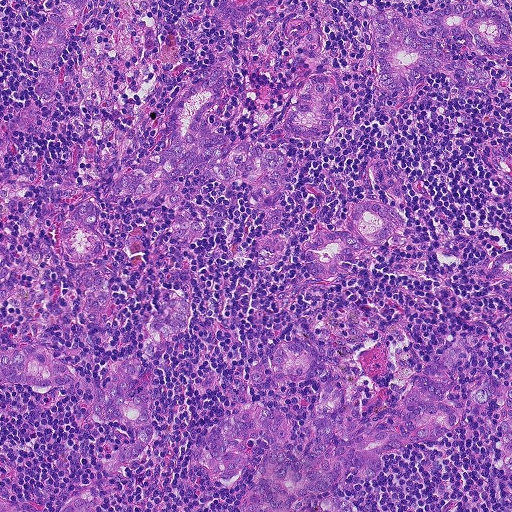
H&E-stained section of a sentinel lymph node (breast cancer), from a whole-slide image, viewed at about 10×: the field is about 0.46 mm across.
Outlines of the eight largest metastatic tumour regions, each a closed clockwise path in crop pixels (x, y), largest first: region 1: (467, 332), (451, 367), (445, 403), (463, 410), (454, 426), (386, 458), (383, 476), (366, 481), (350, 471), (325, 496), (342, 498), (356, 511), (312, 511), (308, 496), (292, 511), (238, 511), (264, 442), (246, 439), (244, 475), (229, 484), (212, 478), (199, 464), (197, 445), (204, 428), (254, 403), (290, 418), (296, 435), (320, 378), (286, 383), (271, 371), (268, 353), (280, 340), (298, 334), (316, 341), (343, 386), (339, 404), (364, 391), (362, 418), (396, 406), (430, 362); region 2: (220, 69), (226, 79), (225, 94), (219, 108), (206, 116), (211, 131), (273, 150), (286, 159), (290, 173), (279, 202), (287, 246), (280, 260), (266, 265), (252, 258), (253, 243), (264, 224), (264, 208), (254, 207), (245, 178), (229, 183), (214, 181), (205, 169), (175, 182), (186, 194), (184, 209), (206, 225), (197, 238), (183, 244), (169, 239), (167, 224), (174, 210), (154, 194), (136, 200), (121, 190), (122, 175), (144, 155), (160, 152), (169, 139), (171, 108), (192, 85); region 3: (358, 1), (372, 11), (385, 9), (413, 14), (468, 2), (496, 9), (511, 36), (511, 58), (490, 56), (452, 37), (439, 42), (489, 69), (492, 82), (479, 87), (465, 86), (439, 72), (425, 71), (412, 78), (401, 104), (388, 106), (377, 97), (373, 41), (355, 15); region 4: (181, 297), (190, 308), (188, 324), (152, 352), (144, 365), (154, 424), (146, 453), (117, 465), (112, 451), (125, 444), (134, 432), (123, 422), (92, 422), (87, 408), (92, 393), (62, 388), (0, 389), (0, 341), (32, 338), (84, 378), (100, 378), (136, 356), (166, 302); region 5: (366, 200), (382, 202), (397, 208), (409, 237), (397, 246), (366, 244), (338, 274), (324, 278), (308, 273), (302, 259), (301, 244), (331, 233), (347, 232), (344, 218), (351, 204); region 6: (62, 0), (85, 0), (84, 8), (71, 30), (62, 54), (56, 65), (49, 70), (58, 80), (58, 92), (49, 101), (37, 99), (34, 86), (39, 75), (42, 72), (32, 65), (30, 52), (34, 39); region 7: (321, 72), (334, 80), (336, 95), (328, 108), (333, 122), (327, 137), (312, 139), (282, 130), (284, 115), (292, 102), (296, 87), (306, 74); region 8: (78, 200), (93, 200), (100, 244), (93, 258), (79, 265), (65, 260), (59, 247), (59, 232), (64, 216), (70, 213).
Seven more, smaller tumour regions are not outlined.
About 25% of this field is tumour.